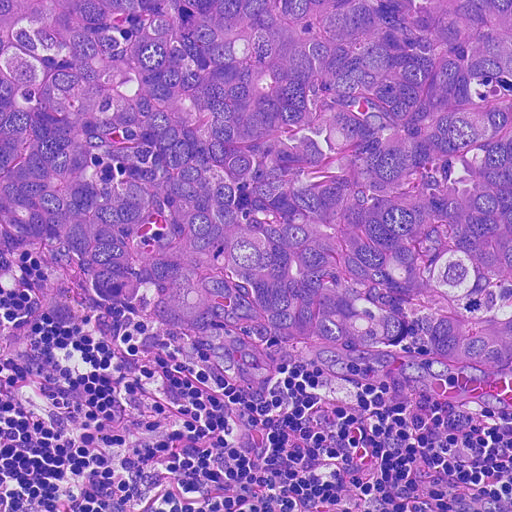
This is a crop of a whole-slide image: an H&E-stained breast-cancer sentinel lymph node section at roughly 20× magnification (the crop spans about 0.23 mm).
Metastatic tumour outline, simplified to 10 points and listed clockwise in crop pixels (x, y): (0, 0), (511, 0), (511, 373), (374, 381), (304, 353), (262, 380), (236, 375), (104, 302), (54, 247), (7, 258).
The annotated tumour makes up about 65% of the crop.